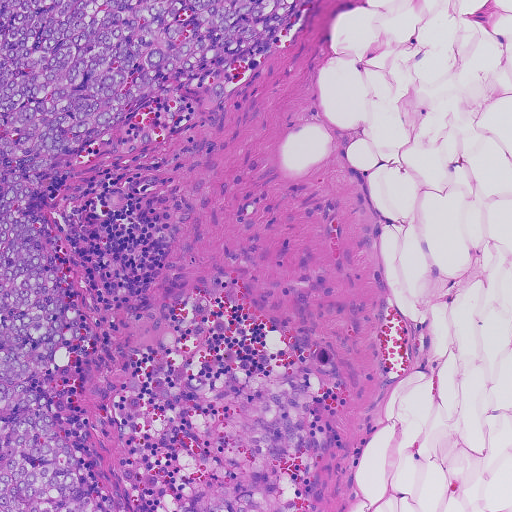
This is a crop of a whole-slide image: an H&E-stained breast-cancer sentinel lymph node section at roughly 10× magnification (the crop spans about 0.46 mm).
Question: Trace the edge of each tumour region in this crop, as (x, y) pixel points.
Answer: Boundaries of two metastatic tumour regions, simplified and listed clockwise, largest first: region 1: (0, 0), (313, 0), (266, 53), (222, 68), (222, 101), (206, 90), (207, 78), (162, 88), (32, 193), (28, 207), (89, 342), (67, 420), (110, 510), (0, 511); region 2: (306, 362), (318, 372), (320, 403), (303, 447), (284, 474), (289, 511), (167, 511), (178, 485), (173, 471), (176, 455), (194, 414), (242, 372), (289, 371).
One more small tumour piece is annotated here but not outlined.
About 30% of the image area is annotated as tumour.